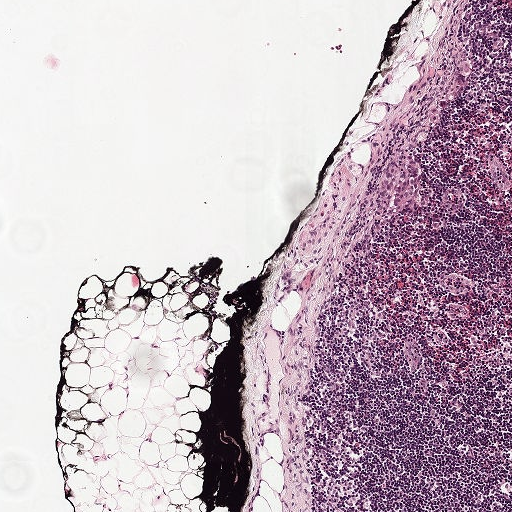
H&E-stained section of a sentinel lymph node (breast cancer), from a whole-slide image, viewed at about 5×: the field is about 1 mm across.
Question: Where is the metastatic tumour in this field?
Answer: Tumour region outline (a closed clockwise path, crop pixels): (400, 150), (408, 150), (419, 158), (420, 167), (417, 193), (405, 204), (397, 204), (388, 198), (388, 205), (382, 209), (372, 208), (371, 189), (373, 182), (378, 172), (393, 154).
Under 5% of the image area is annotated as tumour.